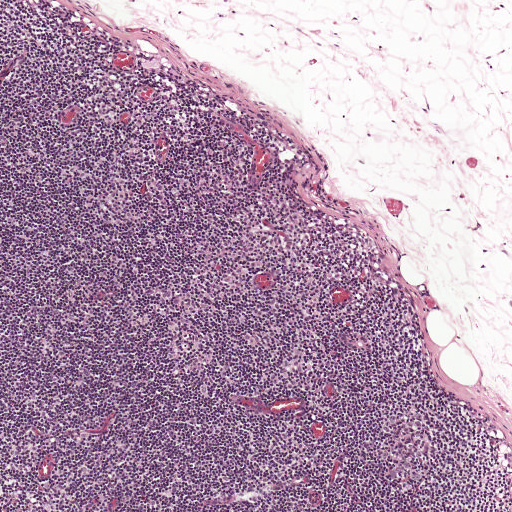
A 1-mm field of an H&E-stained sentinel lymph node from a breast-cancer patient (whole-slide image), shown at about 5×.
One metastatic tumour region; its boundary, reduced to 10 corners and listed clockwise: (340, 331), (354, 331), (363, 334), (373, 340), (375, 350), (374, 355), (369, 355), (355, 352), (337, 338), (337, 333).
Under 5% of the image area is annotated as tumour.